This is a crop of a whole-slide image: an H&E-stained breast-cancer sentinel lymph node section at roughly 10× magnification (the crop spans about 0.5 mm).
Question: 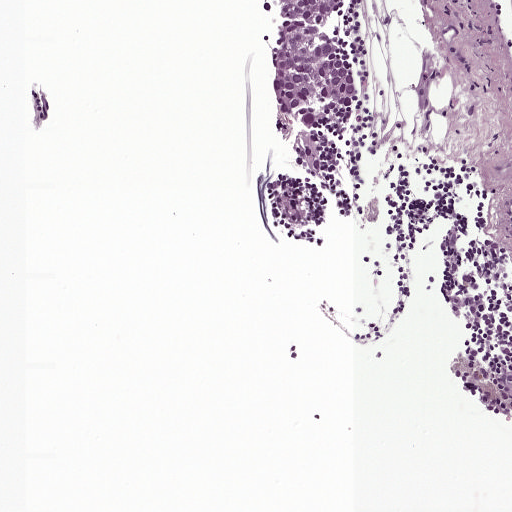
About how much of this crop is taken up by metastatic carcinoma?

Choices:
 (A) about 5% or less
 (B) about 50% or more
 (C) about 10% to 20%
 (D) about 25% to 45%
 (E) none: no tumour is outlined

Answer: (A) about 5% or less
About 5% of the field is tumour.
One metastatic tumour region; its boundary, reduced to 17 corners and listed clockwise: (344, 0), (346, 5), (330, 24), (330, 35), (348, 52), (357, 75), (357, 102), (322, 137), (325, 173), (311, 176), (295, 168), (296, 125), (267, 98), (268, 66), (264, 52), (272, 25), (264, 1).